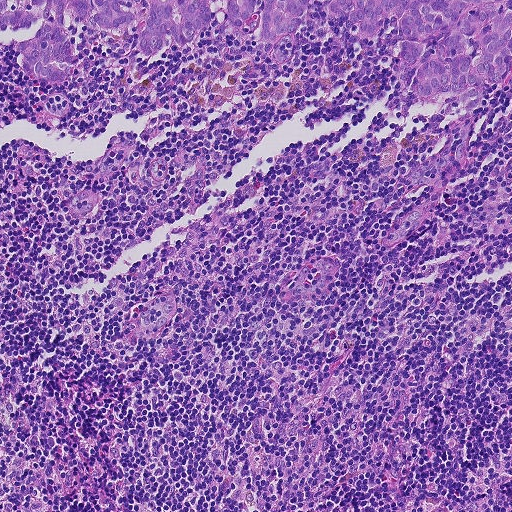
This is a crop of a whole-slide image: an H&E-stained breast-cancer sentinel lymph node section at roughly 10× magnification (the crop spans about 0.46 mm).
Two metastatic tumour regions, each outlined as a closed clockwise path in crop pixels (x, y), largest first: region 1: (0, 0), (511, 0), (511, 88), (474, 118), (466, 170), (437, 213), (386, 250), (381, 238), (434, 187), (395, 174), (419, 158), (432, 105), (408, 120), (288, 94), (294, 72), (214, 20), (138, 74), (85, 46), (58, 118), (44, 106), (54, 91), (25, 78); region 2: (511, 159), (511, 184), (506, 184), (503, 176), (507, 163).
About 15% of this field is tumour.